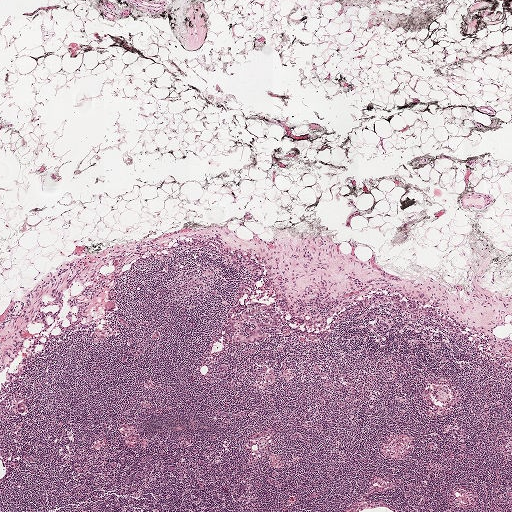
H&E-stained section of a sentinel lymph node (breast cancer), from a whole-slide image, viewed at about 2.5×: the field is about 2.0 mm across.
Metastatic tumour outline, simplified to 17 points and listed clockwise in crop pixels (x, y): (246, 311), (254, 311), (256, 320), (272, 325), (262, 326), (263, 331), (270, 333), (270, 335), (265, 340), (254, 342), (246, 341), (238, 342), (232, 340), (234, 331), (229, 321), (237, 316), (242, 316).
Tumour covers under 5% of the frame.